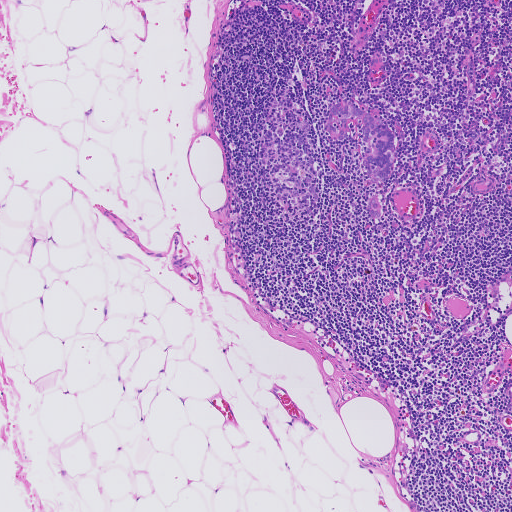
This is a crop of a whole-slide image: an H&E-stained breast-cancer sentinel lymph node section at roughly 5× magnification (the crop spans about 0.93 mm).
Outlines of two tumour regions, largest first (closed clockwise paths, crop pixels): region 1: (345, 99), (379, 118), (395, 134), (395, 157), (389, 178), (373, 182), (367, 173), (366, 168), (362, 164), (364, 152), (368, 145), (362, 139), (364, 135), (362, 119), (354, 116), (350, 118), (347, 128), (349, 135), (340, 141), (330, 135), (326, 129), (332, 106); region 2: (372, 197), (375, 197), (382, 206), (382, 215), (380, 218), (371, 215), (367, 212), (366, 205).
The annotated tumour makes up under 5% of the crop.